Question: 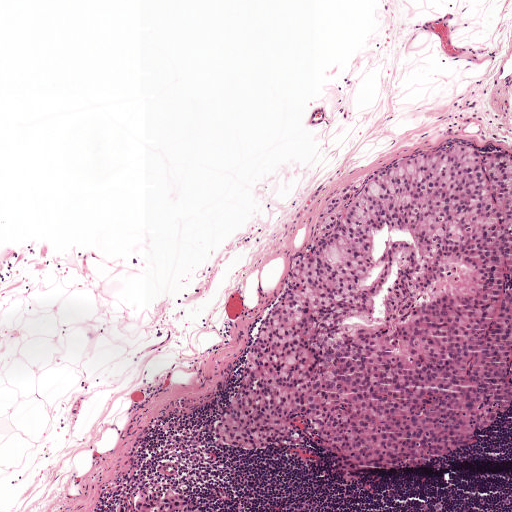
Which magnification is this H&E lymph node field most likely shown at?

Choices:
 (A) about 10×
 (B) about 20×
 (C) about 2.5×
 (D) about 5×
 (E) about 40×

Answer: (D) about 5×
Lymph node section stained with H&E, from a whole-slide image of a breast-cancer sentinel node. Magnification about 5×, about 1 mm across the frame.
Boundaries of two metastatic tumour regions, simplified and listed clockwise, largest first: region 1: (429, 140), (511, 145), (511, 410), (450, 462), (354, 472), (299, 451), (221, 448), (209, 433), (275, 286), (331, 204); region 2: (171, 479), (192, 482), (224, 511), (96, 511), (115, 503), (132, 490), (150, 480).
About 30% of this field is tumour.